Question: 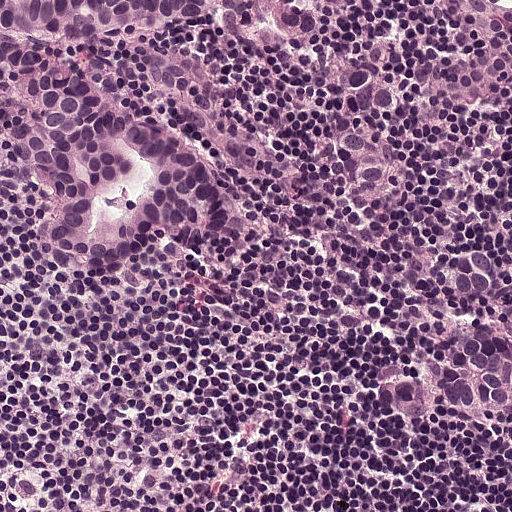
Lymph node section stained with H&E, from a whole-slide image of a breast-cancer sentinel node. Magnification about 20×, about 0.25 mm across the frame.
About how much of this crop is taken up by metastatic carcinoma?

Choices:
 (A) about 25% to 45%
 (B) none: no tumour is outlined
 (C) about 5% or less
 (D) about 10% to 20%
 (E) about 50% or more

Answer: (D) about 10% to 20%
Three metastatic tumour regions, each outlined as a closed clockwise path in crop pixels (x, y), largest first: region 1: (0, 0), (211, 0), (111, 38), (50, 34), (40, 50), (64, 49), (200, 146), (224, 195), (228, 231), (173, 238), (144, 231), (116, 252), (66, 252), (30, 240), (20, 234), (20, 170), (4, 138); region 2: (470, 313), (489, 323), (511, 328), (511, 400), (431, 398), (397, 408), (365, 394), (367, 382), (374, 376), (397, 374), (430, 362), (442, 322), (447, 316), (458, 320); region 3: (148, 40), (158, 46), (166, 45), (184, 54), (207, 90), (226, 104), (242, 125), (251, 143), (254, 161), (253, 172), (240, 172), (220, 156), (200, 132), (183, 121), (171, 99), (139, 76), (126, 62), (134, 46), (141, 41).
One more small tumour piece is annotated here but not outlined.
About 20% of the field is tumour.